This is a crop of a whole-slide image: an H&E-stained breast-cancer sentinel lymph node section at roughly 2.5× magnification (the crop spans about 2.0 mm).
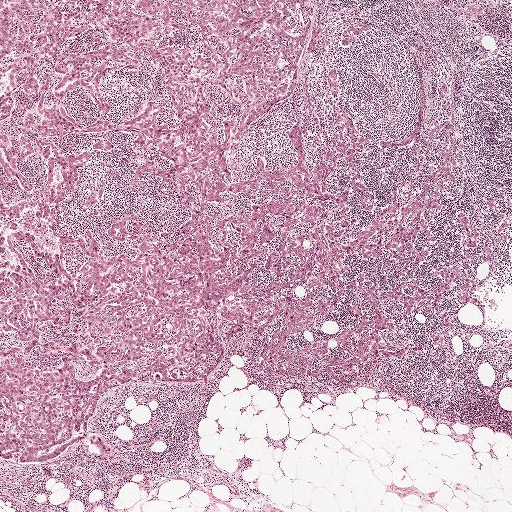
Question: Is any metastatic breast cancer visible in this crop?
Answer: Yes.
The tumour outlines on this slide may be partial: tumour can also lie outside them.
Boundaries of two metastatic tumour regions, simplified and listed clockwise, largest first: region 1: (204, 215), (232, 246), (232, 273), (258, 272), (211, 311), (221, 365), (179, 385), (127, 378), (74, 446), (2, 462), (0, 361), (40, 372), (64, 356), (0, 354), (17, 338), (0, 317), (8, 237), (54, 283), (13, 233), (54, 248), (76, 279); region 2: (173, 0), (309, 0), (316, 21), (294, 87), (255, 114), (228, 151), (225, 126), (237, 109), (216, 86), (204, 87), (220, 152), (234, 179), (253, 176), (257, 189), (183, 211), (169, 188), (150, 174), (141, 191), (131, 186), (146, 161), (167, 170), (168, 160), (135, 147), (130, 133), (81, 128), (131, 115), (150, 100), (161, 106), (161, 125), (181, 124), (143, 48), (150, 41), (205, 50), (204, 36).
The annotated tumour makes up about 20% of the crop.